Question: 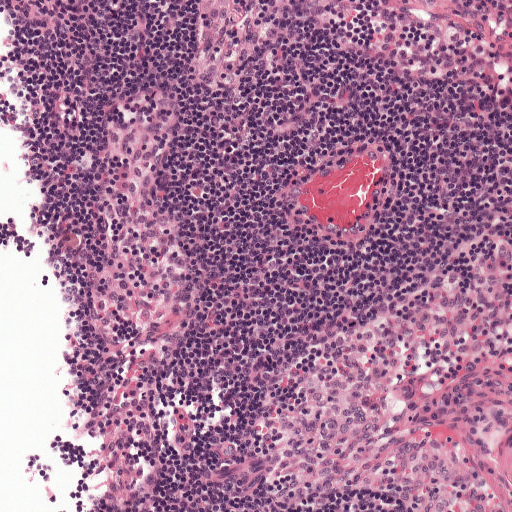
Which magnification is this H&E lymph node field most likely shown at?

Choices:
 (A) about 10×
 (B) about 5×
 (C) about 20×
 (D) about 40×
 (E) about 2.5×

Answer: (A) about 10×
Lymph node section stained with H&E, from a whole-slide image of a breast-cancer sentinel node. Magnification about 10×, about 0.5 mm across the frame.